Lymph node section stained with H&E, from a whole-slide image of a breast-cancer sentinel node. Magnification about 5×, about 1 mm across the frame.
Question: 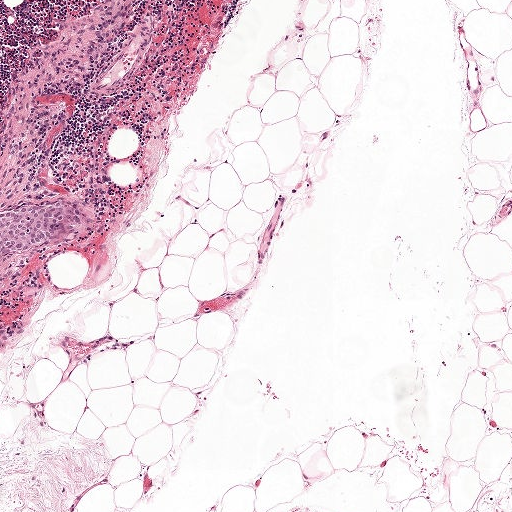
What fraction of the image area is metastatic tumour?

Choices:
 (A) about 10% to 20%
 (B) none: no tumour is outlined
 (C) about 5% or less
 (D) about 50% or more
 (E) about 25% to 45%

Answer: (C) about 5% or less
Under 5% of the field is tumour.
Tumour region outline (a closed clockwise path, crop pixels): (73, 199), (81, 202), (84, 211), (72, 232), (54, 238), (42, 246), (14, 253), (0, 259), (0, 215), (14, 212), (31, 203), (53, 204).